Question: 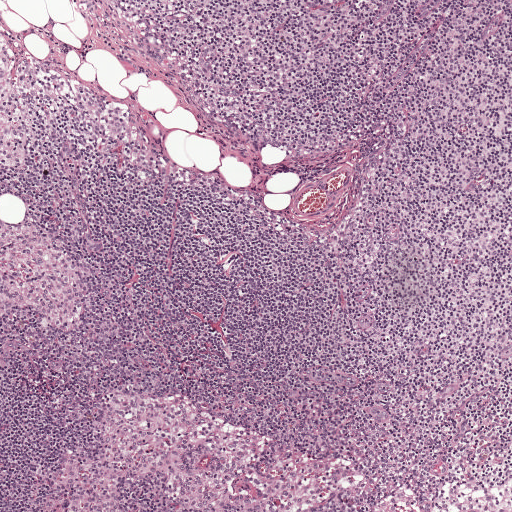
At roughly what magnification is this field shown?

Choices:
 (A) about 40×
 (B) about 10×
 (C) about 2.5×
 (D) about 20×
 (E) about 5×

Answer: (E) about 5×
A 1-mm field of an H&E-stained sentinel lymph node from a breast-cancer patient (whole-slide image), shown at about 5×.